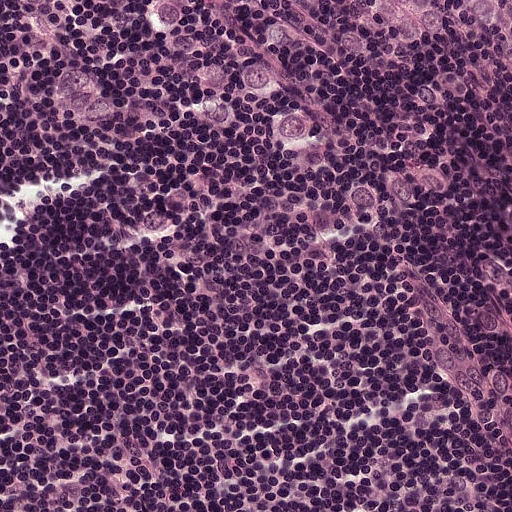
Lymph node section stained with H&E, from a whole-slide image of a breast-cancer sentinel node. Magnification about 20×, about 0.25 mm across the frame.
This field holds annotated metastatic tumour.
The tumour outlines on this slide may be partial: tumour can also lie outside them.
Metastatic tumour outline, simplified to 10 points and listed clockwise in crop pixels (x, y): (36, 0), (511, 0), (511, 87), (468, 74), (413, 77), (306, 172), (231, 181), (174, 140), (138, 79), (88, 52).
The annotated tumour makes up about 20% of the crop.